Image:
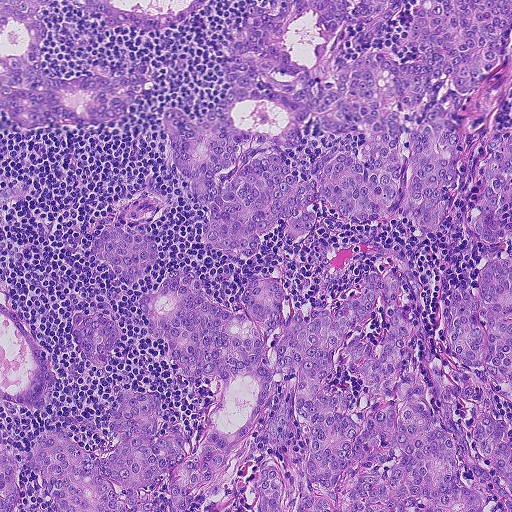
H&E-stained section of a sentinel lymph node (breast cancer), from a whole-slide image, viewed at about 10×: the field is about 0.46 mm across.
Question:
Does this lymph node field contain metastatic tumour?
Answer:
Yes.
Outlines of the eight largest metastatic tumour regions, each a closed clockwise path in crop pixels (x, y), largest first: region 1: (511, 256), (511, 387), (486, 373), (511, 511), (255, 511), (257, 446), (196, 511), (175, 511), (169, 472), (136, 492), (160, 511), (59, 511), (25, 468), (0, 511), (0, 435), (24, 452), (60, 429), (104, 456), (124, 388), (165, 401), (154, 442), (201, 447), (224, 379), (176, 368), (137, 304), (170, 270), (247, 314), (250, 280), (273, 276), (285, 321), (403, 273), (406, 377), (438, 420), (439, 386), (467, 387), (444, 289), (477, 295); region 2: (405, 0), (371, 40), (359, 23), (327, 32), (309, 11), (290, 22), (289, 56), (331, 80), (372, 53), (419, 63), (404, 40), (418, 0), (511, 0), (510, 50), (475, 92), (442, 78), (395, 109), (411, 123), (441, 103), (456, 125), (437, 226), (420, 230), (398, 209), (346, 220), (320, 199), (306, 208), (317, 222), (306, 236), (288, 240), (279, 219), (252, 257), (206, 251), (208, 204), (174, 168), (163, 118), (215, 107), (247, 8); region 3: (0, 0), (52, 0), (38, 9), (35, 18), (48, 30), (39, 56), (45, 74), (53, 78), (70, 82), (88, 76), (125, 76), (147, 60), (148, 76), (153, 82), (151, 90), (128, 104), (121, 120), (94, 126), (48, 125), (30, 129), (21, 127), (2, 109); region 4: (0, 303), (8, 310), (15, 312), (24, 328), (38, 342), (50, 365), (54, 382), (44, 407), (35, 410), (0, 401); region 5: (511, 130), (511, 242), (508, 237), (498, 243), (486, 243), (468, 228), (467, 216), (470, 204), (481, 183), (484, 160), (490, 149); region 6: (66, 0), (208, 0), (198, 12), (174, 26), (138, 31), (120, 26), (111, 26), (103, 22), (100, 14), (92, 10), (77, 7); region 7: (117, 225), (136, 227), (146, 231), (154, 241), (156, 253), (154, 264), (148, 273), (139, 280), (128, 282), (117, 278), (109, 269), (90, 256), (89, 245), (104, 228); region 8: (100, 312), (118, 325), (118, 336), (106, 368), (95, 369), (76, 342), (69, 323), (78, 316).
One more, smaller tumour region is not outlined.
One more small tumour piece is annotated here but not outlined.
About 60% of this field is tumour.